Question: 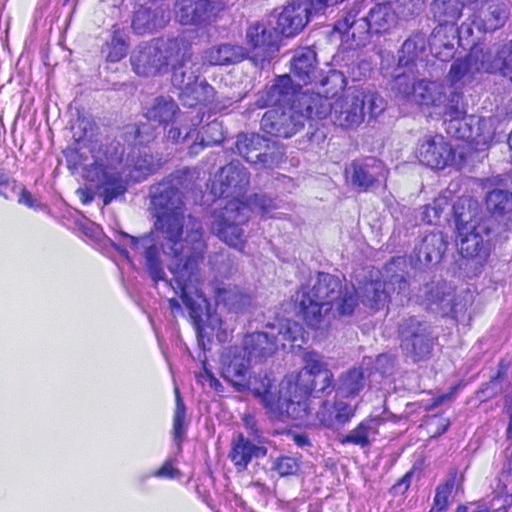
Which magnification is this H&E lymph node field most likely shown at?

Choices:
 (A) about 40×
 (B) about 10×
 (C) about 20×
 (D) about 5×
 (E) about 2.5×

Answer: (A) about 40×
This is a crop of a whole-slide image: an H&E-stained breast-cancer sentinel lymph node section at roughly 40× magnification (the crop spans about 0.12 mm).
Outlines of two tumour regions, largest first (closed clockwise paths, crop pixels): region 1: (98, 0), (511, 0), (511, 278), (492, 340), (427, 425), (376, 439), (297, 431), (211, 374), (125, 243), (82, 211), (55, 112); region 2: (511, 402), (511, 511), (449, 511), (448, 505), (438, 511), (428, 511), (432, 491), (449, 466), (461, 470), (482, 494), (507, 476), (506, 445).
The annotated tumour makes up about 65% of the crop.